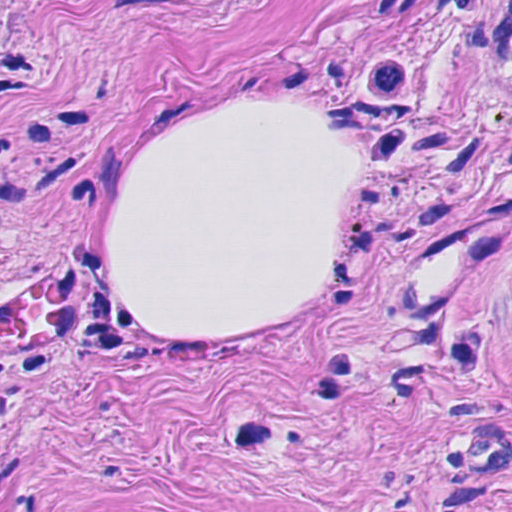
H&E-stained section of a sentinel lymph node (breast cancer), from a whole-slide image, viewed at about 40×: the field is about 0.12 mm across.
One metastatic tumour region; its boundary, reduced to 7 corners and listed clockwise: (379, 42), (420, 65), (422, 142), (376, 174), (362, 148), (369, 106), (347, 75).
Tumour covers under 5% of the frame.